Question: 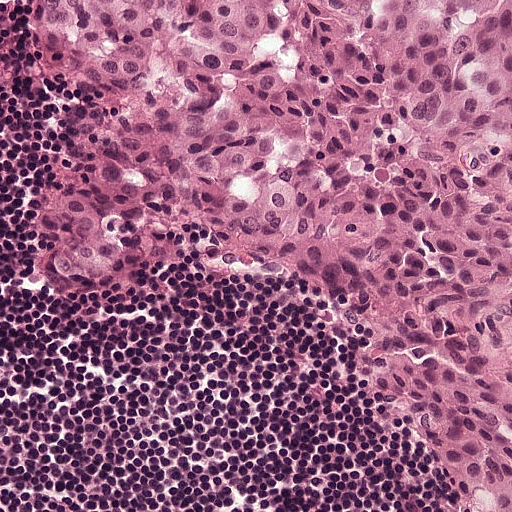
This is a crop of a whole-slide image: an H&E-stained breast-cancer sentinel lymph node section at roughly 20× magnification (the crop spans about 0.25 mm).
Estimate the proportion of this field that is metastatic tumour.

Choices:
 (A) none: no tumour is outlined
 (B) about 50% or more
 (C) about 10% to 20%
 (D) about 5% or less
 (E) about 25% to 45%

Answer: (B) about 50% or more
About 65% of the field is tumour.
Tumour region outline (a closed clockwise path, crop pixels): (511, 0), (511, 511), (460, 511), (453, 486), (364, 396), (316, 309), (292, 292), (234, 290), (208, 276), (76, 301), (30, 290), (27, 238), (42, 170), (86, 112), (72, 70), (26, 50), (11, 1).